Lymph node section stained with H&E, from a whole-slide image of a breast-cancer sentinel node. Magnification about 2.5×, about 2.0 mm across the frame.
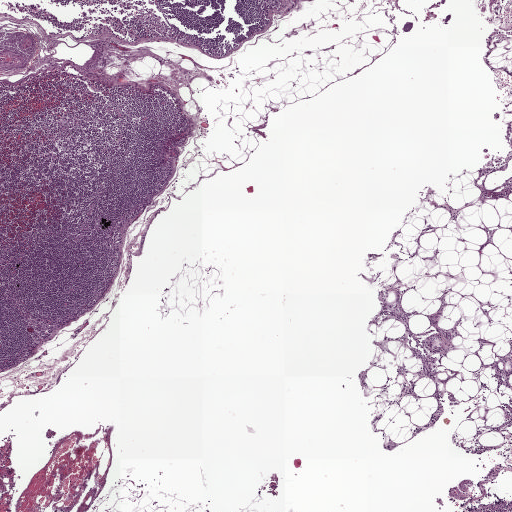
Question: Which parts of this field are metastatic tumour?
Answer: Metastatic tumour outline, simplified to 12 points and listed clockwise in crop pixels (x, y): (70, 119), (76, 121), (77, 124), (76, 126), (72, 123), (67, 122), (65, 125), (60, 126), (57, 125), (59, 122), (62, 121), (65, 120).
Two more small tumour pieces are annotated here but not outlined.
Under 5% of the image area is annotated as tumour.